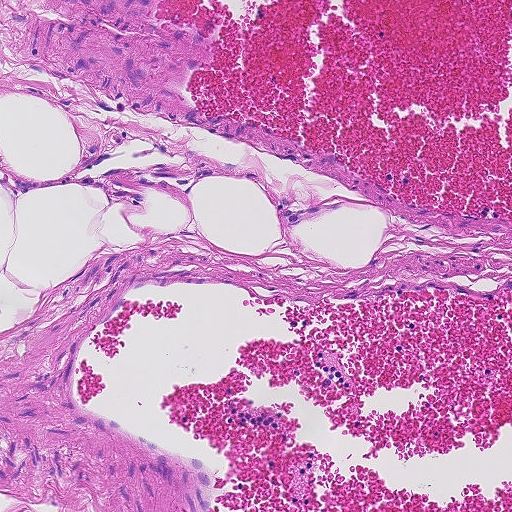
This is a crop of a whole-slide image: an H&E-stained breast-cancer sentinel lymph node section at roughly 10× magnification (the crop spans about 0.46 mm).
Question: Is there metastatic carcinoma in this field?
Answer: No, this field holds no outlined metastasis.